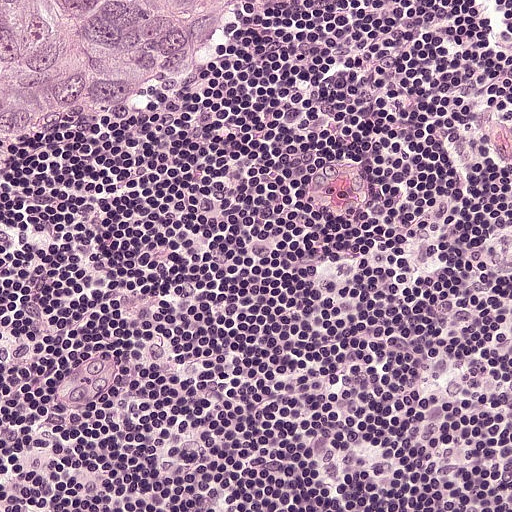
This is a crop of a whole-slide image: an H&E-stained breast-cancer sentinel lymph node section at roughly 20× magnification (the crop spans about 0.25 mm).
Question: Where is the metastatic tumour in this field? Give each region's outline as (x, y) pixel points.
Answer: One metastatic tumour region; its boundary, reduced to 4 corners and listed clockwise: (0, 0), (322, 0), (138, 129), (3, 158).
About 10% of this field is tumour.